This is a crop of a whole-slide image: an H&E-stained breast-cancer sentinel lymph node section at roughly 5× magnification (the crop spans about 1 mm).
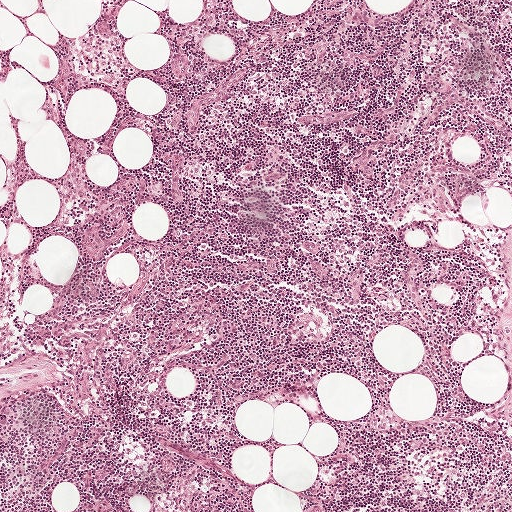
Question: Does this lymph node field contain metastatic tumour?
Answer: No, this field holds no outlined metastasis.